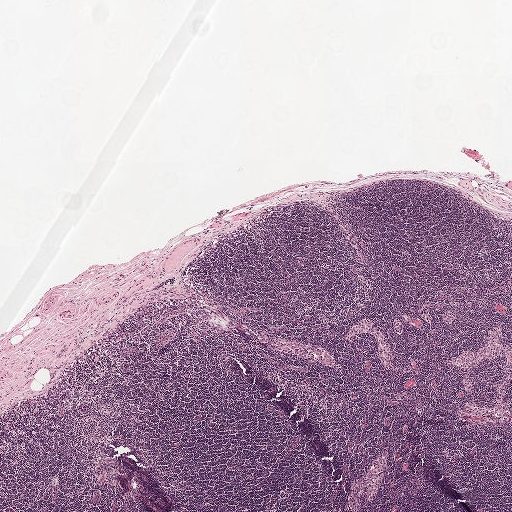
Lymph node section stained with H&E, from a whole-slide image of a breast-cancer sentinel node. Magnification about 2.5×, about 2.0 mm across the frame.